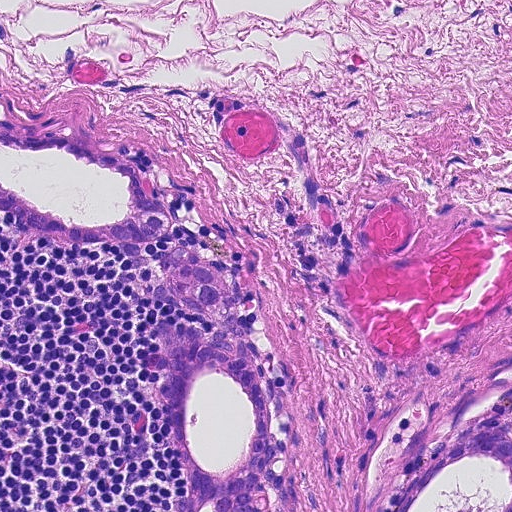
H&E-stained section of a sentinel lymph node (breast cancer), from a whole-slide image, viewed at about 20×: the field is about 0.23 mm across.
Question: Which parts of this field are metastatic tumour?
Answer: Boundaries of three metastatic tumour regions, simplified and listed clockwise, largest first: region 1: (200, 246), (232, 286), (242, 336), (254, 358), (266, 407), (268, 508), (175, 511), (188, 478), (178, 470), (173, 445), (168, 370), (172, 346), (204, 336), (214, 326), (174, 294), (164, 271), (174, 247); region 2: (0, 125), (56, 130), (127, 162), (140, 184), (175, 222), (160, 240), (106, 245), (56, 241), (3, 220); region 3: (511, 417), (511, 511), (389, 511), (396, 500), (450, 444), (475, 431), (504, 425).
About 15% of this field is tumour.